Question: 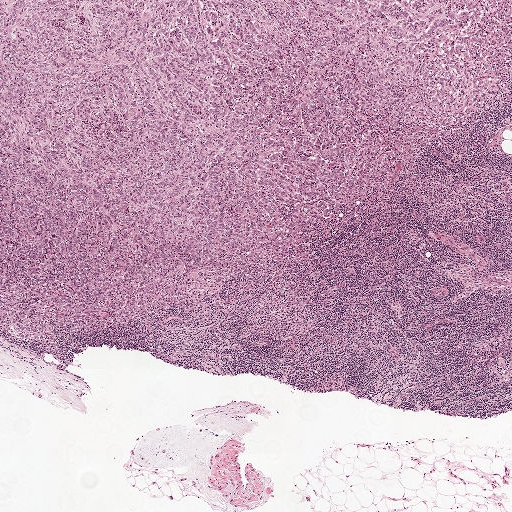
H&E-stained section of a sentinel lymph node (breast cancer), from a whole-slide image, viewed at about 2.5×: the field is about 2.0 mm across.
About how much of this crop is taken up by metastatic carcinoma?

Choices:
 (A) about 50% or more
 (B) none: no tumour is outlined
 (C) about 5% or less
 (D) about 25% to 45%
 (E) about 10% to 20%

Answer: (A) about 50% or more
About 55% of the field is tumour.
One metastatic tumour region; its boundary, reduced to 8 corners and listed clockwise: (0, 0), (511, 0), (511, 117), (471, 136), (381, 225), (169, 330), (38, 356), (1, 345).